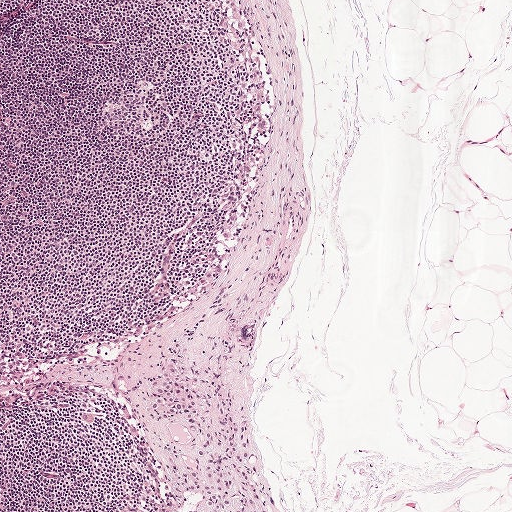
A 1-mm field of an H&E-stained sentinel lymph node from a breast-cancer patient (whole-slide image), shown at about 5×.
Question: Is there metastatic carcinoma in this field?
Answer: Yes.
Metastatic tumour outline, simplified to 21 points and listed clockwise in crop pixels (x, y): (166, 364), (183, 368), (190, 374), (209, 401), (217, 406), (234, 405), (244, 413), (249, 432), (248, 459), (265, 480), (267, 511), (199, 511), (201, 498), (184, 474), (194, 460), (189, 450), (195, 444), (194, 437), (173, 420), (145, 412), (150, 382).
Tumour covers about 5% of the frame.